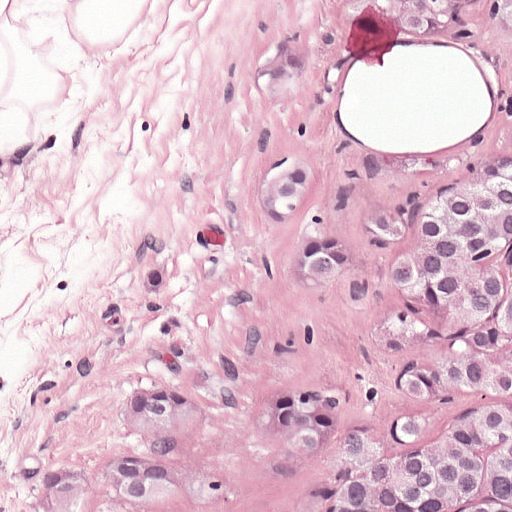
A 0.25-mm field of an H&E-stained sentinel lymph node from a breast-cancer patient (whole-slide image), shown at about 20×.
Outlines of four tumour regions, largest first (closed clockwise paths, crop pixels): region 1: (511, 117), (511, 511), (202, 511), (258, 413), (301, 376), (376, 389), (366, 320), (273, 281), (302, 242), (449, 174); region 2: (511, 0), (511, 98), (506, 60), (413, 40), (374, 1); region 3: (144, 443), (187, 455), (174, 498), (118, 511), (96, 464); region 4: (303, 28), (324, 54), (306, 92), (258, 103), (251, 64), (280, 31).
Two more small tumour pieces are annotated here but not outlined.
Tumour covers about 35% of the frame.